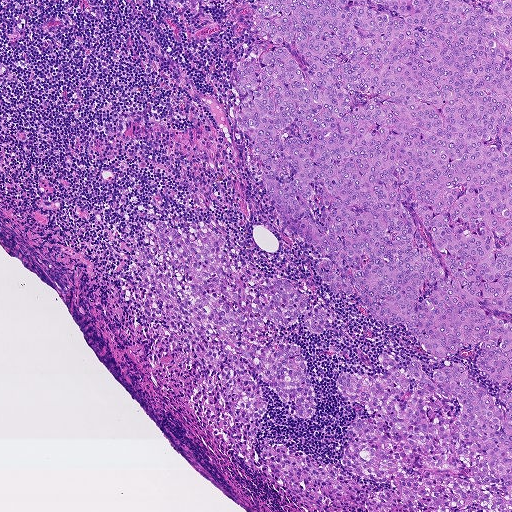
A 0.93-mm field of an H&E-stained sentinel lymph node from a breast-cancer patient (whole-slide image), shown at about 5×.
Metastatic tumour is annotated in this field.
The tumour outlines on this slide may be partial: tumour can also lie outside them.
Boundaries of three metastatic tumour regions, simplified and listed clockwise, largest first: region 1: (511, 0), (511, 384), (480, 375), (481, 340), (430, 358), (406, 326), (377, 320), (357, 295), (320, 280), (318, 252), (276, 215), (236, 123), (236, 67), (279, 45), (255, 29), (257, 2); region 2: (385, 352), (404, 366), (417, 360), (431, 376), (464, 364), (502, 407), (507, 391), (511, 511), (297, 511), (265, 471), (263, 451), (280, 444), (337, 464), (368, 489), (394, 490), (350, 474), (340, 458), (348, 429), (367, 419), (360, 401), (341, 394), (338, 376), (380, 376); region 3: (158, 221), (180, 235), (193, 223), (219, 222), (227, 238), (227, 266), (253, 292), (259, 280), (276, 276), (292, 284), (308, 307), (326, 310), (325, 328), (318, 334), (303, 325), (302, 316), (293, 326), (267, 319), (272, 341), (300, 344), (303, 353), (315, 416), (290, 411), (244, 363), (269, 405), (253, 465), (203, 424), (191, 398), (215, 373), (175, 344), (137, 262), (140, 244), (194, 303), (160, 247).
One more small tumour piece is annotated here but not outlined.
The annotated tumour makes up about 50% of the crop.